Lymph node section stained with H&E, from a whole-slide image of a breast-cancer sentinel node. Magnification about 2.5×, about 2.0 mm across the frame.
Question: 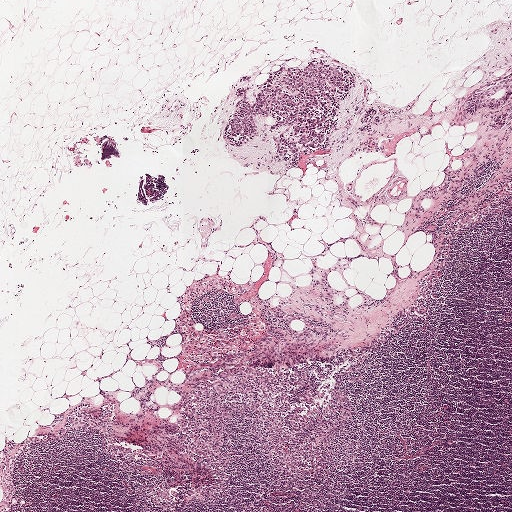
Estimate the proportion of this field that is metastatic tumour.

Choices:
 (A) none: no tumour is outlined
 (B) about 50% or more
 (C) about 25% to 45%
 (D) about 5% or less
 (E) about 10% to 20%

Answer: (D) about 5% or less
About 5% of the field is tumour.
Outlines of three tumour regions, largest first (closed clockwise paths, crop pixels): region 1: (319, 59), (349, 69), (354, 87), (339, 104), (328, 141), (281, 155), (274, 141), (287, 128), (268, 131), (275, 121), (256, 114), (260, 129), (255, 137), (240, 146), (225, 137), (238, 97), (234, 91), (244, 84), (236, 76), (250, 73), (246, 93), (254, 102), (266, 76), (282, 67); region 2: (511, 72), (511, 92), (500, 109), (493, 112), (480, 112), (472, 117), (463, 113), (463, 103), (469, 95); region 3: (511, 103), (511, 120), (510, 122), (504, 127), (497, 129), (490, 129), (488, 124), (491, 120), (495, 117), (501, 113).